Question: 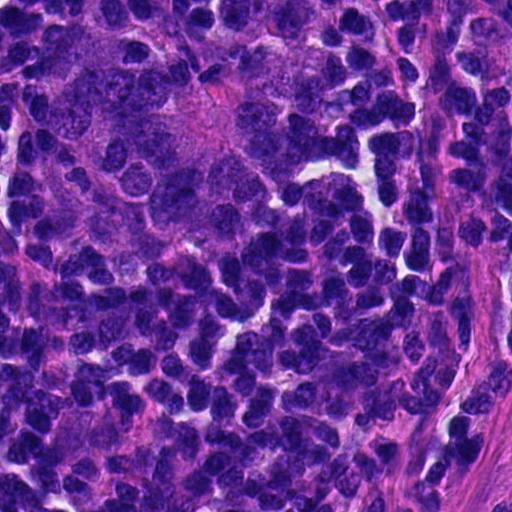
About what magnification does this crop show?

Choices:
 (A) about 40×
 (B) about 20×
 (C) about 5×
 (D) about 10×
 (E) about 2.5×

Answer: (A) about 40×
A 0.12-mm field of an H&E-stained sentinel lymph node from a breast-cancer patient (whole-slide image), shown at about 40×.
Tumour region outline (a closed clockwise path, crop pixels): (188, 0), (302, 0), (312, 50), (304, 110), (312, 168), (285, 221), (239, 262), (181, 284), (124, 282), (77, 246), (40, 145), (43, 84), (74, 35).
The annotated tumour makes up about 25% of the crop.